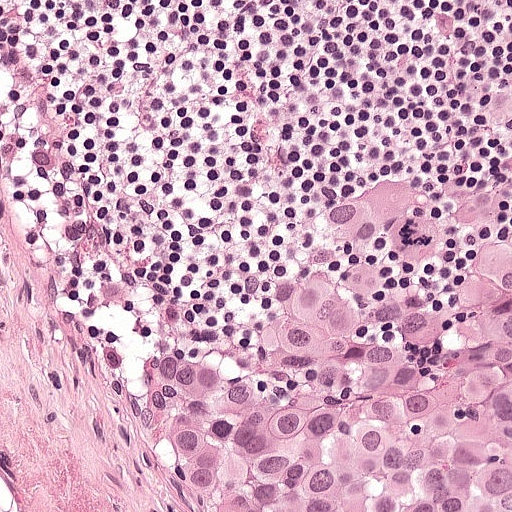
Lymph node section stained with H&E, from a whole-slide image of a breast-cancer sentinel node. Magnification about 20×, about 0.25 mm across the frame.
The outlined metastatic tumour's edge, as a closed clockwise path of 7 points: (511, 58), (511, 511), (214, 511), (204, 480), (211, 278), (244, 160), (321, 110).
The annotated tumour makes up about 45% of the crop.